Question: 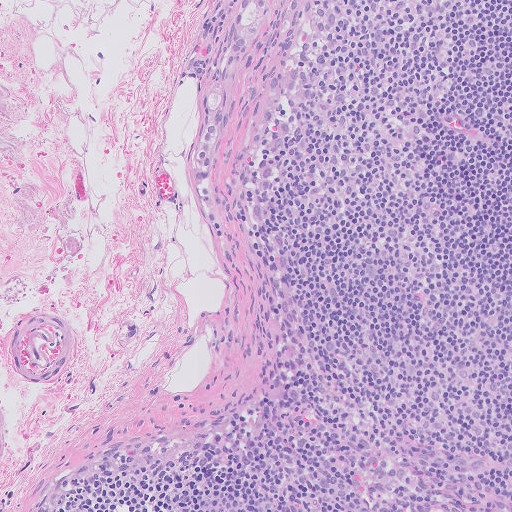
Lymph node section stained with H&E, from a whole-slide image of a breast-cancer sentinel node. Magnification about 10×, about 0.51 mm across the frame.
Estimate the proportion of this field that is metastatic tumour.

Choices:
 (A) none: no tumour is outlined
 (B) about 25% to 45%
 (C) about 5% or less
 (D) about 10% to 20%
 (E) about 50% or more

Answer: (C) about 5% or less
Under 5% of the field is tumour.
The outlined metastatic tumour's edge, as a closed clockwise path of 14 points: (242, 0), (271, 0), (266, 22), (246, 48), (237, 68), (228, 122), (214, 151), (211, 184), (217, 216), (208, 221), (192, 181), (194, 149), (201, 128), (206, 85).